Question: 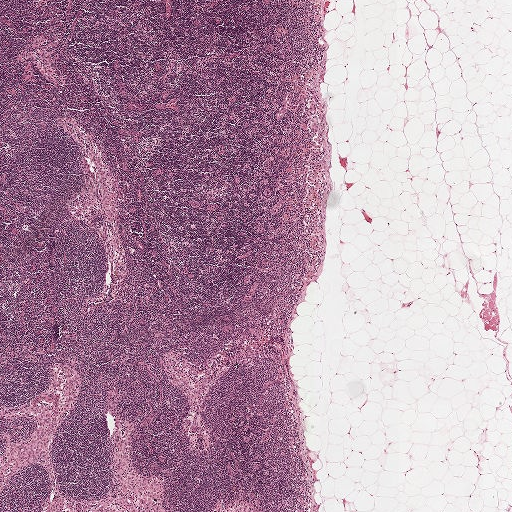
At roughly what magnification is this field shown?

Choices:
 (A) about 2.5×
 (B) about 10×
 (C) about 20×
 (D) about 5×
 (E) about 40×

Answer: (A) about 2.5×
H&E-stained section of a sentinel lymph node (breast cancer), from a whole-slide image, viewed at about 2.5×: the field is about 2.0 mm across.
Boundaries of two metastatic tumour regions, simplified and listed clockwise, largest first: region 1: (312, 96), (315, 96), (316, 106), (317, 109), (325, 112), (325, 116), (324, 120), (322, 120), (318, 120), (315, 112), (313, 111), (308, 110), (306, 108), (307, 102), (310, 98); region 2: (316, 119), (320, 123), (320, 124), (320, 129), (319, 133), (315, 134), (310, 134), (308, 133), (307, 130), (307, 126), (308, 123), (312, 120).
Under 5% of the image area is annotated as tumour.